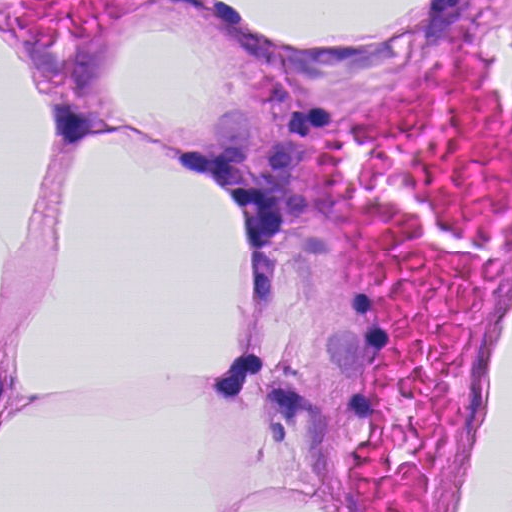
Lymph node section stained with H&E, from a whole-slide image of a breast-cancer sentinel node. Magnification about 40×, about 0.12 mm across the frame.
Tumour region outline (a closed clockwise path, crop pixels): (0, 0), (205, 0), (259, 45), (336, 55), (409, 34), (453, 0), (364, 98), (302, 143), (323, 217), (364, 283), (372, 437), (343, 508), (321, 495), (245, 494), (243, 450), (215, 379), (238, 365), (253, 213), (193, 162), (138, 136), (63, 147), (38, 83), (0, 31).
About 30% of this field is tumour.